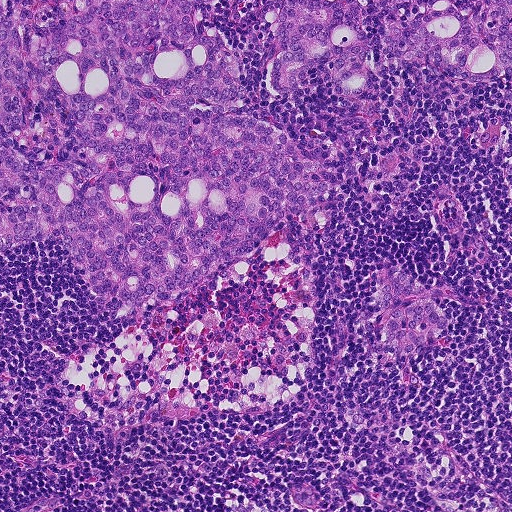
Lymph node section stained with H&E, from a whole-slide image of a breast-cancer sentinel node. Magnification about 10×, about 0.46 mm across the frame.
Outlines of two tumour regions, largest first (closed clockwise paths, crop pixels): region 1: (0, 0), (213, 0), (252, 110), (346, 158), (326, 166), (348, 191), (329, 232), (424, 286), (446, 332), (403, 361), (376, 316), (373, 269), (328, 236), (276, 234), (191, 296), (132, 318), (86, 293), (63, 244), (0, 254); region 2: (266, 0), (511, 0), (511, 69), (454, 106), (422, 92), (400, 64), (382, 65), (373, 81), (378, 98), (362, 106), (344, 103), (322, 76), (293, 96), (276, 96), (264, 82), (272, 46).
About 40% of the image area is annotated as tumour.